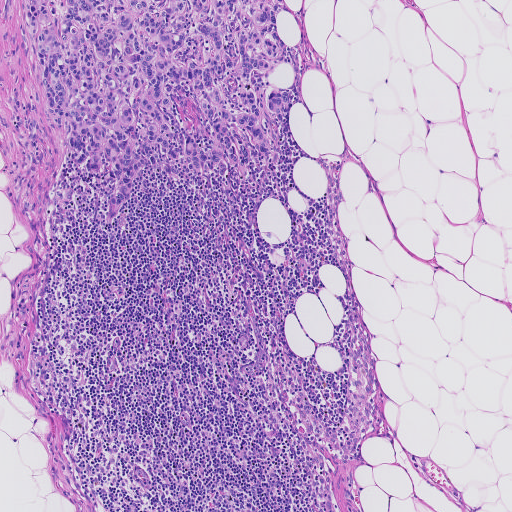
Lymph node section stained with H&E, from a whole-slide image of a breast-cancer sentinel node. Magnification about 5×, about 0.93 mm across the frame.
Metastatic tumour outline, simplified to 20 points and listed clockwise in crop pixels (x, y): (24, 0), (285, 0), (292, 11), (277, 23), (284, 59), (268, 84), (292, 98), (284, 118), (266, 112), (271, 144), (264, 151), (249, 138), (248, 169), (172, 175), (148, 166), (108, 222), (108, 169), (88, 168), (71, 121), (45, 102).
About 15% of this field is tumour.